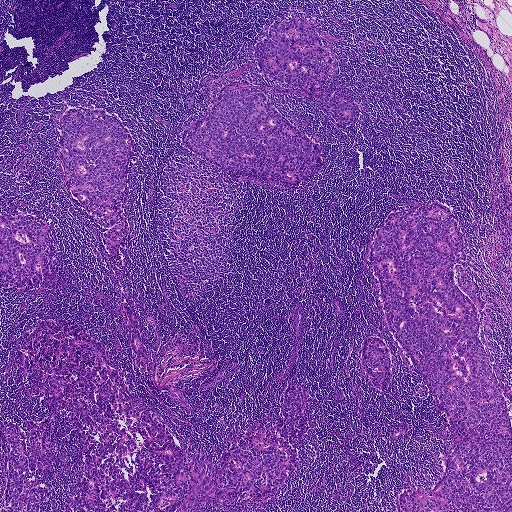
H&E-stained section of a sentinel lymph node (breast cancer), from a whole-slide image, viewed at about 2.5×: the field is about 1.9 mm across.
Outlines of eight tumour regions, largest first (closed clockwise paths, crop pixels): region 1: (44, 318), (80, 325), (101, 342), (132, 391), (175, 428), (189, 453), (207, 451), (213, 458), (248, 431), (273, 424), (285, 390), (302, 386), (310, 429), (294, 480), (272, 496), (211, 510), (0, 511), (6, 484), (0, 419), (22, 428), (48, 407), (15, 379), (8, 362), (13, 335); region 2: (437, 202), (458, 218), (466, 260), (456, 266), (456, 279), (465, 294), (482, 299), (478, 337), (491, 365), (498, 356), (511, 391), (511, 401), (503, 395), (511, 426), (511, 511), (398, 511), (402, 489), (437, 483), (453, 432), (386, 326), (376, 276), (362, 257), (391, 211); region 3: (230, 80), (262, 88), (276, 108), (324, 155), (324, 166), (312, 183), (277, 189), (224, 174), (194, 156), (181, 138), (183, 127), (203, 116); region 4: (86, 106), (109, 112), (119, 118), (131, 137), (124, 204), (131, 226), (121, 247), (125, 257), (119, 267), (110, 261), (56, 163), (58, 119), (64, 109); region 5: (299, 15), (309, 20), (329, 47), (333, 58), (332, 69), (320, 88), (343, 90), (358, 106), (355, 126), (344, 126), (311, 95), (268, 79), (258, 65), (253, 55), (254, 44), (260, 34), (278, 19); region 6: (0, 210), (41, 220), (51, 229), (54, 249), (51, 262), (52, 268), (63, 284), (58, 289), (39, 286), (20, 291), (13, 289), (0, 278); region 7: (372, 336), (384, 340), (393, 357), (392, 370), (387, 387), (382, 390), (375, 388), (360, 366), (359, 348), (366, 337); region 8: (121, 301), (136, 312), (138, 318), (138, 330), (142, 342), (151, 351), (156, 362), (156, 369), (152, 374), (146, 375), (136, 365), (126, 336), (125, 326), (118, 316), (112, 313), (111, 307).
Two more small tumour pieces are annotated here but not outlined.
About 35% of the image area is annotated as tumour.